This is a crop of a whole-slide image: an H&E-stained breast-cancer sentinel lymph node section at roughly 2.5× magnification (the crop spans about 1.9 mm).
Question: 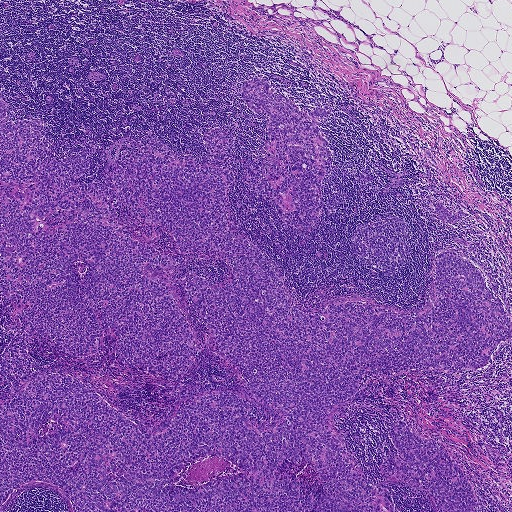
Roughly what share of this field is metastatic tumour?

Choices:
 (A) none: no tumour is outlined
 (B) about 25% to 45%
 (C) about 50% or more
 (D) about 10% to 20%
 (E) about 5% or less

Answer: (C) about 50% or more
About 55% of the field is tumour.
Boundaries of three metastatic tumour regions, simplified and listed clockwise, largest first: region 1: (0, 95), (56, 159), (79, 137), (157, 137), (211, 164), (203, 135), (232, 135), (228, 216), (310, 314), (428, 310), (442, 249), (511, 304), (484, 367), (363, 374), (333, 415), (375, 485), (400, 420), (482, 503), (380, 485), (394, 510), (0, 511); region 2: (260, 77), (271, 91), (308, 113), (318, 103), (331, 106), (329, 114), (315, 118), (331, 156), (321, 187), (321, 214), (312, 230), (303, 231), (282, 219), (271, 198), (242, 181), (244, 158), (257, 163), (265, 175), (276, 161), (262, 148), (269, 115), (247, 107), (240, 95), (243, 82); region 3: (436, 201), (440, 202), (446, 208), (453, 213), (461, 211), (468, 214), (454, 223), (446, 222), (440, 216), (435, 208).